Question: 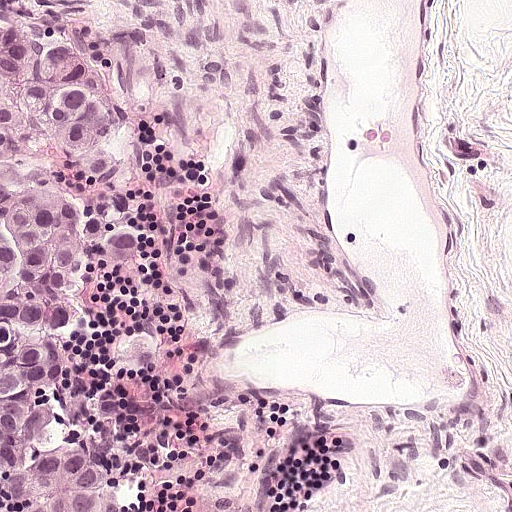
A 0.25-mm field of an H&E-stained sentinel lymph node from a breast-cancer patient (whole-slide image), shown at about 20×.
What fraction of the image area is metastatic tumour?

Choices:
 (A) about 25% to 45%
 (B) about 5% or less
 (C) about 50% or more
 (D) none: no tumour is outlined
 (E) about 10% to 20%

Answer: (E) about 10% to 20%
About 15% of the field is tumour.
One metastatic tumour region; its boundary, reduced to 21 corners and listed clockwise: (0, 9), (54, 28), (110, 104), (126, 137), (143, 236), (132, 256), (114, 250), (105, 236), (106, 196), (54, 151), (54, 180), (86, 213), (88, 320), (69, 340), (66, 372), (46, 393), (58, 426), (104, 472), (110, 509), (10, 511), (2, 478).